Image:
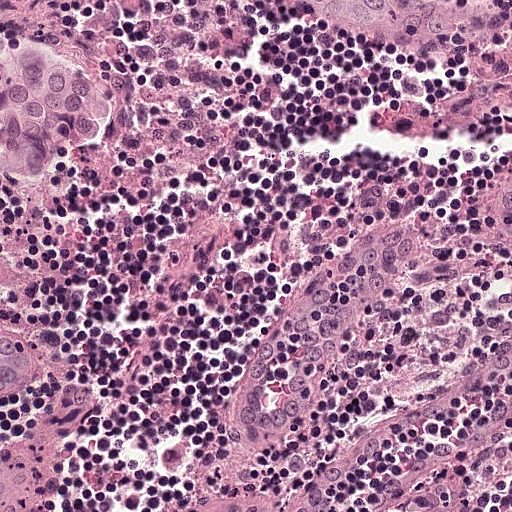
A 0.25-mm field of an H&E-stained sentinel lymph node from a breast-cancer patient (whole-slide image), shown at about 20×.
Question:
Is there metastatic carcinoma in this field?
Answer:
Yes.
Metastatic tumour outline, simplified to 11 points and listed clockwise in crop pixels (x, y): (0, 23), (38, 34), (52, 47), (118, 80), (113, 140), (98, 152), (74, 154), (46, 181), (25, 192), (5, 190), (0, 186).
Tumour covers about 5% of the frame.